Question: 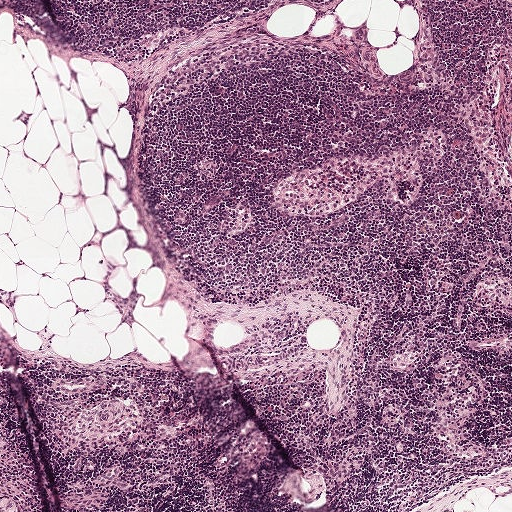
Which magnification is this H&E lymph node field most likely shown at?

Choices:
 (A) about 40×
 (B) about 20×
 (C) about 10×
 (D) about 5×
 (E) about 2.5×

Answer: (D) about 5×
Lymph node section stained with H&E, from a whole-slide image of a breast-cancer sentinel node. Magnification about 5×, about 1 mm across the frame.